Question: 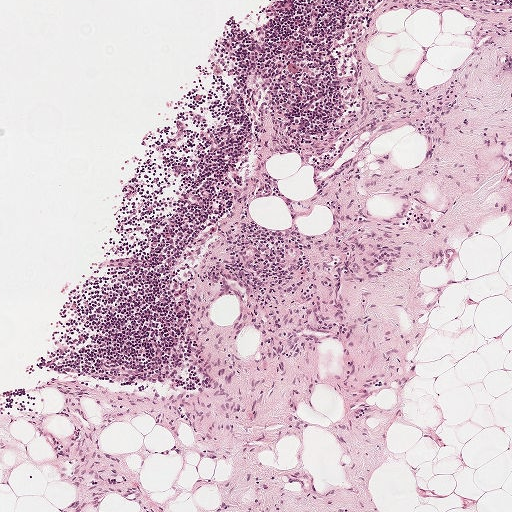
Which magnification is this H&E lymph node field most likely shown at?

Choices:
 (A) about 10×
 (B) about 2.5×
 (C) about 20×
 (D) about 5×
 (E) about 40×

Answer: (D) about 5×
This is a crop of a whole-slide image: an H&E-stained breast-cancer sentinel lymph node section at roughly 5× magnification (the crop spans about 1 mm).